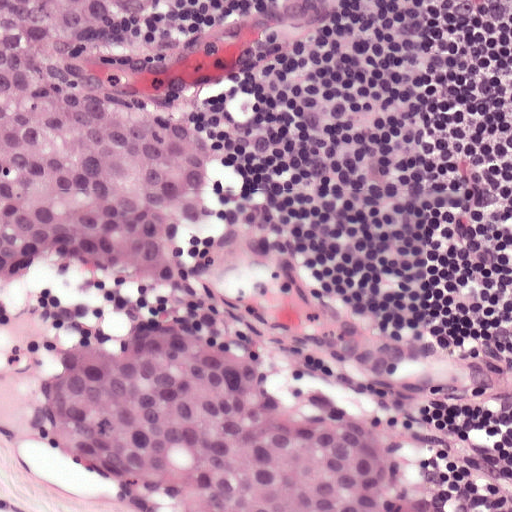
A 0.25-mm field of an H&E-stained sentinel lymph node from a breast-cancer patient (whole-slide image), shown at about 20×.
Outlines of two tumour regions, largest first (closed clockwise paths, crop pixels): region 1: (180, 317), (328, 378), (482, 511), (129, 511), (66, 470), (34, 432), (32, 382), (69, 347); region 2: (0, 0), (122, 0), (194, 118), (207, 169), (198, 218), (176, 264), (136, 294), (84, 308), (0, 291).
The annotated tumour makes up about 40% of the crop.